Lymph node section stained with H&E, from a whole-slide image of a breast-cancer sentinel node. Magnification about 10×, about 0.5 mm across the frame.
Question: 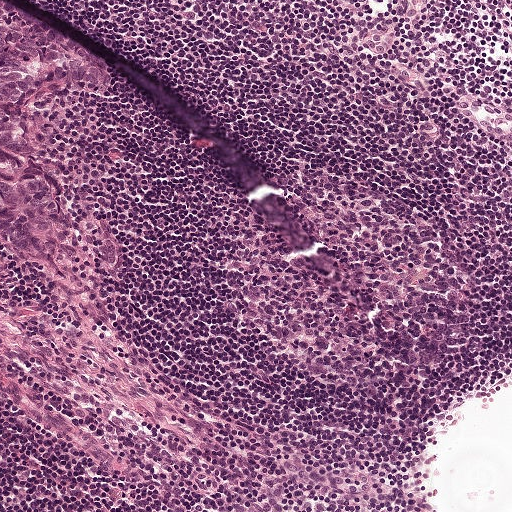
What fraction of the image area is metastatic tumour?

Choices:
 (A) about 25% to 45%
 (B) none: no tumour is outlined
 (C) about 5% or less
 (D) about 50% or more
 (E) about 10% to 20%

Answer: (C) about 5% or less
About 5% of the field is tumour.
Metastatic tumour outline, simplified to 17 points and listed clockwise in crop pixels (x, y): (0, 20), (28, 24), (82, 52), (106, 72), (112, 92), (104, 98), (50, 95), (34, 102), (30, 118), (31, 138), (46, 146), (64, 168), (76, 212), (94, 250), (72, 265), (53, 269), (2, 240).